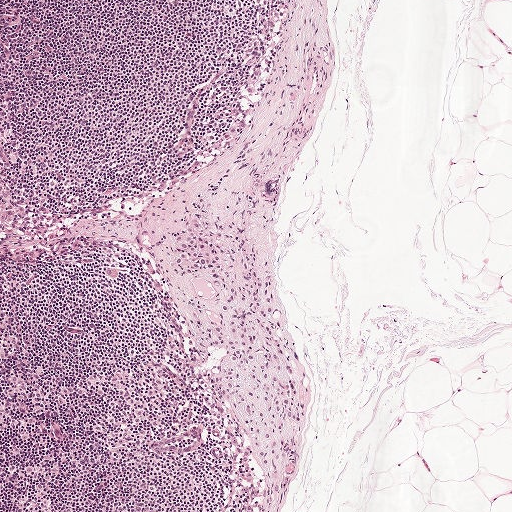
Lymph node section stained with H&E, from a whole-slide image of a breast-cancer sentinel node. Magnification about 5×, about 1 mm across the frame.
Tumour region outline (a closed clockwise path, crop pixels): (190, 219), (214, 229), (233, 256), (268, 268), (272, 314), (289, 335), (304, 408), (297, 425), (282, 425), (284, 451), (272, 498), (256, 462), (240, 462), (240, 451), (253, 444), (252, 428), (224, 390), (225, 353), (208, 330), (218, 316), (218, 292), (169, 267), (174, 237).
Tumour covers about 5% of the frame.